Lymph node section stained with H&E, from a whole-slide image of a breast-cancer sentinel node. Magnification about 40×, about 0.12 mm across the frame.
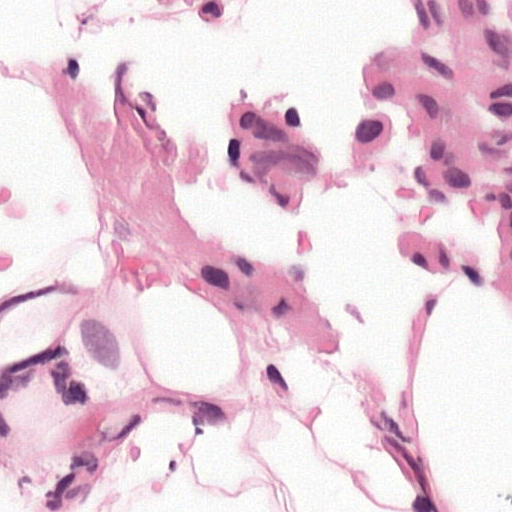
Two metastatic tumour regions, each outlined as a closed clockwise path in crop pixels (x, y), largest first: region 1: (135, 0), (511, 0), (511, 327), (431, 282), (362, 213), (273, 219), (216, 134), (194, 23); region 2: (105, 284), (152, 298), (169, 386), (85, 407), (52, 327).
About 30% of the image area is annotated as tumour.